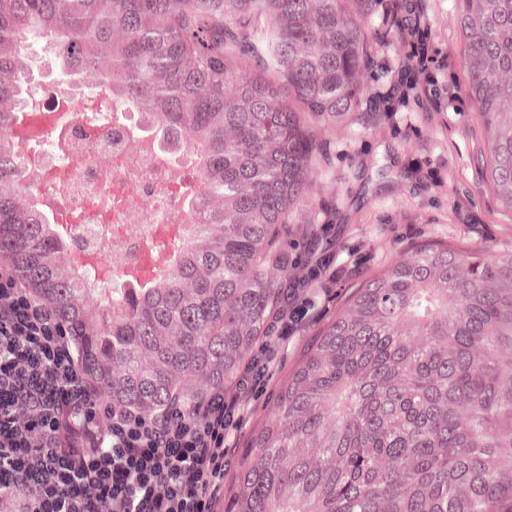
This is a crop of a whole-slide image: an H&E-stained breast-cancer sentinel lymph node section at roughly 20× magnification (the crop spans about 0.25 mm).
Outlines of two tumour regions, largest first (closed clockwise paths, crop pixels): region 1: (0, 0), (407, 0), (368, 114), (290, 281), (179, 427), (88, 424), (10, 378), (0, 359); region 2: (469, 0), (511, 0), (511, 511), (207, 511), (303, 331), (368, 268), (450, 222).
The annotated tumour makes up about 80% of the crop.